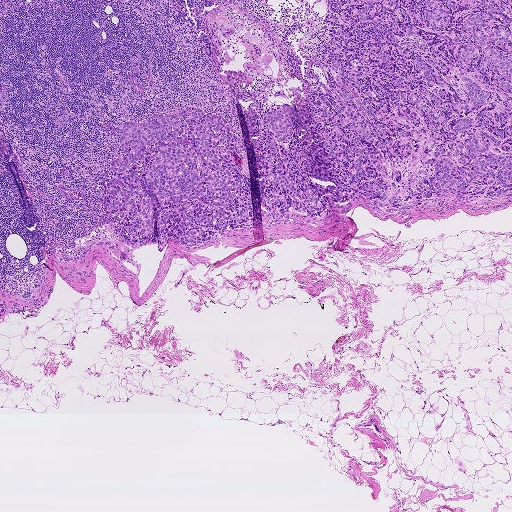
A 1.9-mm field of an H&E-stained sentinel lymph node from a breast-cancer patient (whole-slide image), shown at about 2.5×.
Question: Describe where the metastatic carcinoma lies in this crop.
Answer: The outlined metastatic tumour's edge, as a closed clockwise path of 24 points: (326, 0), (511, 0), (511, 195), (392, 212), (355, 201), (316, 219), (262, 216), (159, 251), (97, 223), (102, 184), (126, 156), (122, 124), (158, 121), (154, 112), (195, 106), (225, 118), (245, 146), (245, 174), (263, 180), (265, 114), (321, 88), (310, 60), (338, 84), (322, 58).
Tumour covers about 25% of the frame.